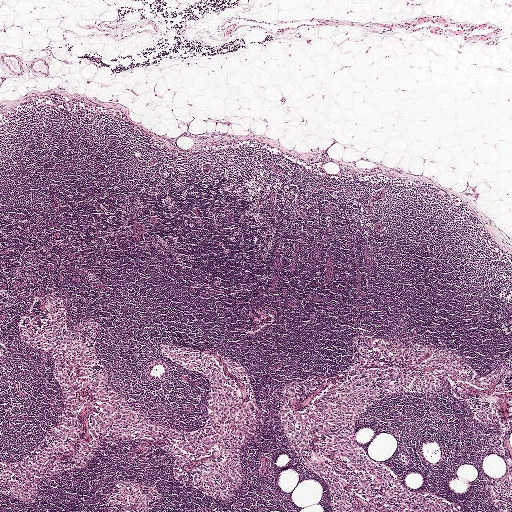
This is a crop of a whole-slide image: an H&E-stained breast-cancer sentinel lymph node section at roughly 2.5× magnification (the crop spans about 2.0 mm).
Question: Does this lymph node field contain metastatic tumour?
Answer: No. No metastatic tumour is outlined in this field.